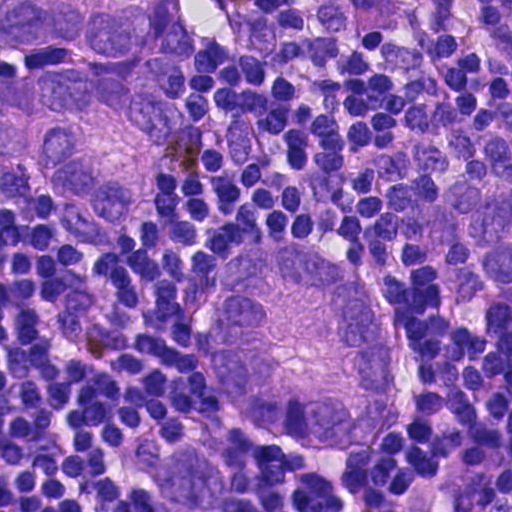
Lymph node section stained with H&E, from a whole-slide image of a breast-cancer sentinel node. Magnification about 40×, about 0.12 mm across the frame.
Outlines of three tumour regions, largest first (closed clockwise paths, crop pixels): region 1: (0, 0), (189, 0), (189, 46), (166, 101), (172, 162), (165, 221), (113, 254), (57, 233), (30, 178), (0, 167), (0, 68), (64, 65), (64, 52), (0, 43); region 2: (269, 233), (328, 245), (374, 284), (402, 337), (412, 401), (377, 450), (316, 459), (260, 436), (218, 390), (189, 339), (203, 279); region 3: (511, 175), (511, 300), (494, 293), (450, 249), (472, 193).
The annotated tumour makes up about 30% of the crop.